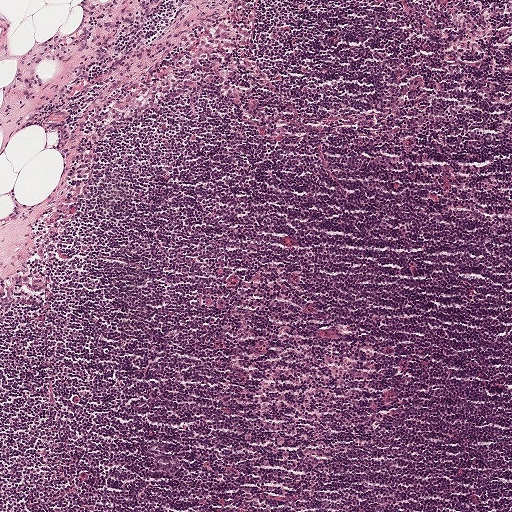
A 1-mm field of an H&E-stained sentinel lymph node from a breast-cancer patient (whole-slide image), shown at about 5×.